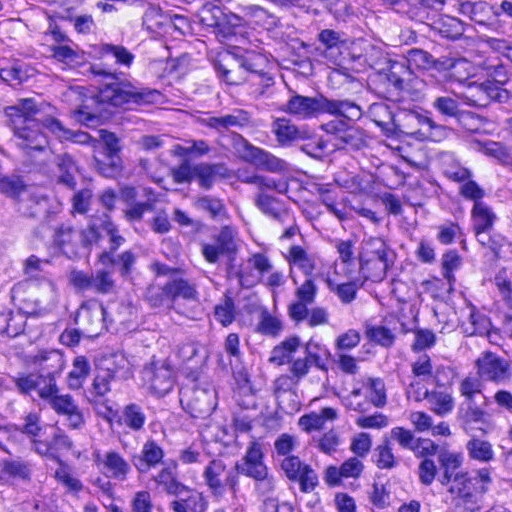
Lymph node section stained with H&E, from a whole-slide image of a breast-cancer sentinel node. Magnification about 40×, about 0.12 mm across the frame.
Metastatic tumour is annotated in this field.
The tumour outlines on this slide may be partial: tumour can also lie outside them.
Outlines of three tumour regions, largest first (closed clockwise paths, crop pixels): region 1: (174, 280), (230, 308), (228, 371), (200, 430), (143, 402), (111, 345), (133, 327); region 2: (0, 202), (48, 226), (82, 277), (75, 343), (20, 377), (0, 377); region 3: (0, 471), (26, 484), (56, 511), (0, 511).
The annotated tumour makes up about 10% of the crop.